Question: 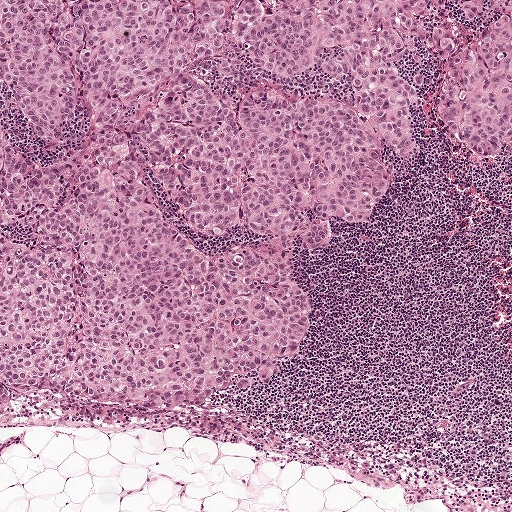
A 1-mm field of an H&E-stained sentinel lymph node from a breast-cancer patient (whole-slide image), shown at about 5×.
Estimate the proportion of this field that is metastatic tumour.

Choices:
 (A) none: no tumour is outlined
 (B) about 25% to 45%
 (C) about 50% or more
 (D) about 10% to 20%
 (E) about 5% or less

Answer: (C) about 50% or more
About 60% of the field is tumour.
One metastatic tumour region; its boundary, reduced to 15 corners and listed clockwise: (0, 0), (511, 0), (511, 158), (461, 155), (422, 109), (421, 153), (378, 220), (346, 227), (300, 260), (321, 324), (274, 383), (176, 421), (64, 401), (31, 401), (1, 418).